H&E-stained section of a sentinel lymph node (breast cancer), from a whole-slide image, viewed at about 2.5×: the field is about 2.0 mm across.
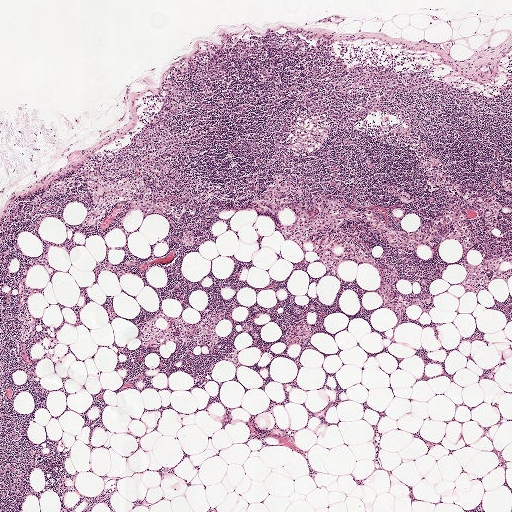
Question: Describe where the metastatic carcinoma lies in this crop.
Answer: Outlines of three tumour regions, largest first (closed clockwise paths, crop pixels): region 1: (237, 39), (257, 41), (259, 55), (229, 68), (225, 85), (216, 92), (218, 112), (212, 119), (210, 140), (186, 166), (185, 184), (180, 195), (166, 194), (139, 177), (96, 176), (90, 171), (90, 163), (111, 156), (137, 132), (155, 109), (165, 80), (186, 51); region 2: (372, 64), (392, 67), (442, 84), (471, 88), (484, 95), (488, 103), (463, 103), (433, 94), (371, 94), (335, 87), (332, 82), (333, 77), (353, 65); region 3: (511, 41), (511, 75), (510, 75), (504, 74), (498, 71), (498, 65), (507, 47).
About 5% of this field is tumour.